Question: 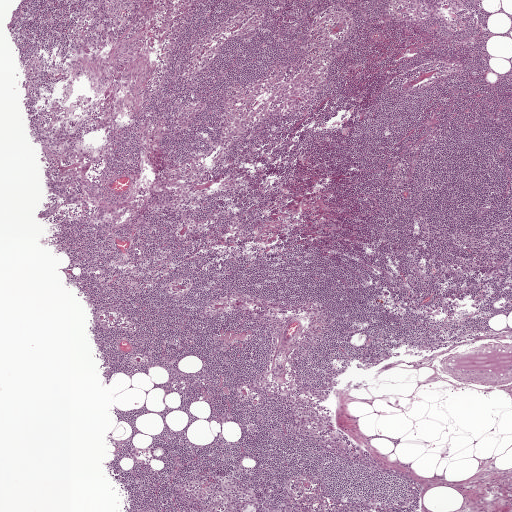
About what magnification does this crop show?

Choices:
 (A) about 10×
 (B) about 20×
 (C) about 40×
 (D) about 2.5×
 (E) about 5×

Answer: (D) about 2.5×
A 2.0-mm field of an H&E-stained sentinel lymph node from a breast-cancer patient (whole-slide image), shown at about 2.5×.